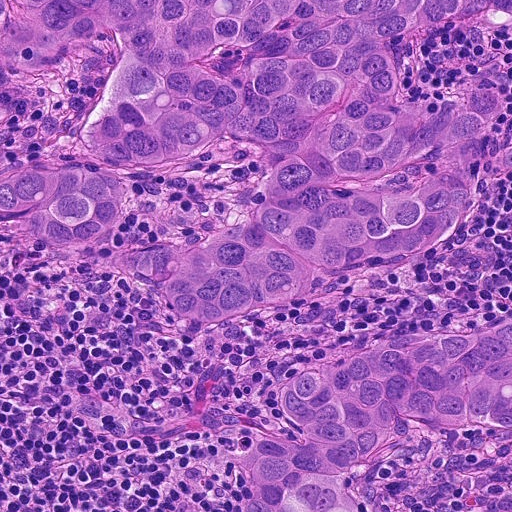
H&E-stained section of a sentinel lymph node (breast cancer), from a whole-slide image, viewed at about 20×: the field is about 0.23 mm across.
Boundaries of two metastatic tumour regions, simplified and listed clockwise, largest first: region 1: (0, 0), (491, 0), (400, 44), (398, 98), (466, 105), (491, 74), (482, 152), (511, 140), (511, 168), (444, 253), (174, 331), (113, 264), (258, 212), (260, 144), (123, 168), (132, 224), (54, 261), (0, 208), (0, 170), (74, 160), (110, 40), (0, 79); region 2: (511, 311), (511, 511), (232, 511), (232, 484), (254, 444), (289, 424), (276, 380), (318, 357).
The annotated tumour makes up about 60% of the crop.